This is a crop of a whole-slide image: an H&E-stained breast-cancer sentinel lymph node section at roughly 10× magnification (the crop spans about 0.51 mm).
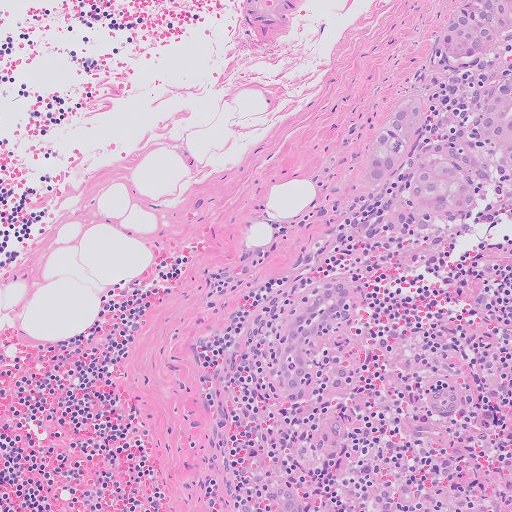
Question: Describe where the metastatic carcinoma lies in this crop.
Answer: Two metastatic tumour regions, each outlined as a closed clockwise path in crop pixels (x, y), largest first: region 1: (511, 67), (511, 215), (465, 221), (418, 238), (387, 240), (378, 229), (387, 202), (376, 192), (345, 186), (350, 158), (379, 119), (408, 98), (423, 97), (434, 108), (428, 139), (442, 136); region 2: (463, 0), (511, 0), (511, 39), (486, 55), (471, 59), (456, 59), (443, 55), (439, 40), (442, 27).
Tumour covers about 10% of the frame.